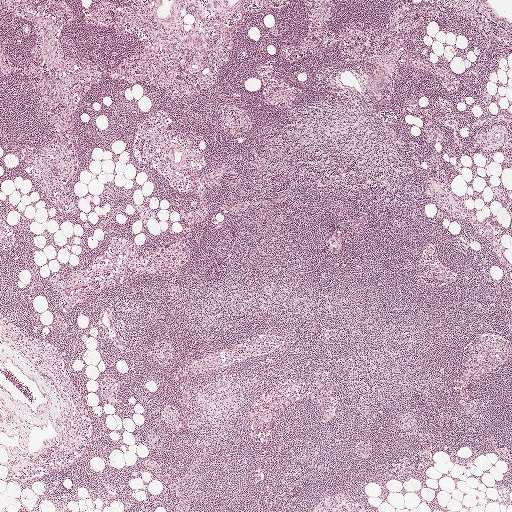
Lymph node section stained with H&E, from a whole-slide image of a breast-cancer sentinel node. Magnification about 2.5×, about 2.0 mm across the frame.